H&E-stained section of a sentinel lymph node (breast cancer), from a whole-slide image, viewed at about 20×: the field is about 0.25 mm across.
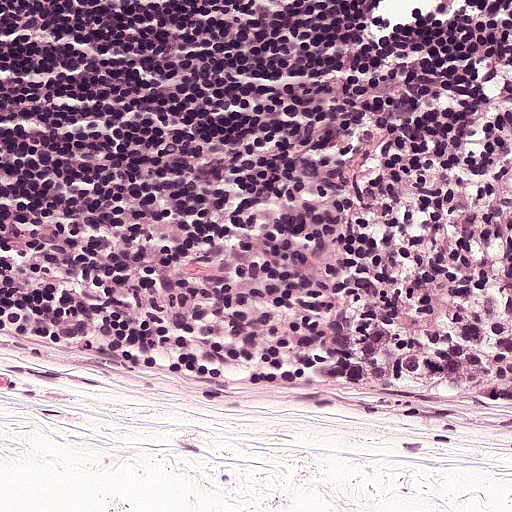
One metastatic tumour region; its boundary, reduced to 11 corners and listed clockwise: (510, 86), (506, 412), (340, 402), (138, 360), (60, 330), (18, 278), (16, 219), (58, 189), (153, 182), (253, 152), (358, 102).
About 45% of this field is tumour.